H&E-stained section of a sentinel lymph node (breast cancer), from a whole-slide image, viewed at about 20×: the field is about 0.23 mm across.
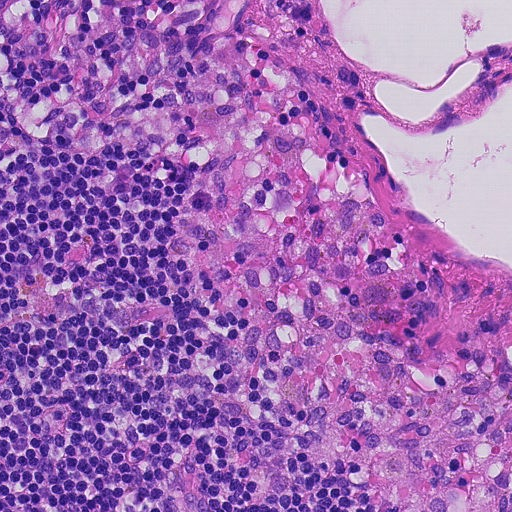
Question: Is there metastatic carcinoma in this field?
Answer: No, this field holds no outlined metastasis.